Image:
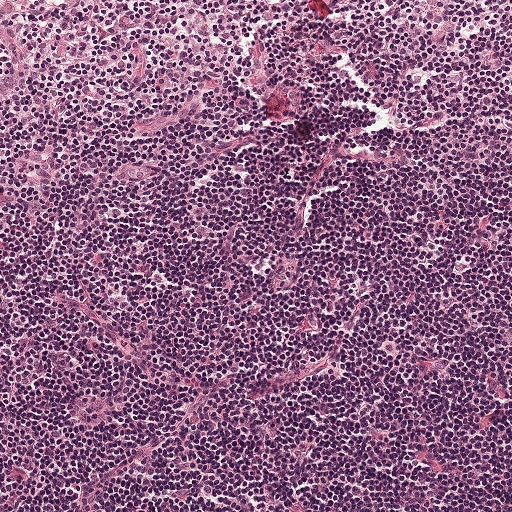
H&E-stained section of a sentinel lymph node (breast cancer), from a whole-slide image, viewed at about 10×: the field is about 0.5 mm across.
Question:
Is any metastatic breast cancer visible in this crop?
Answer:
No, this field holds no outlined metastasis.